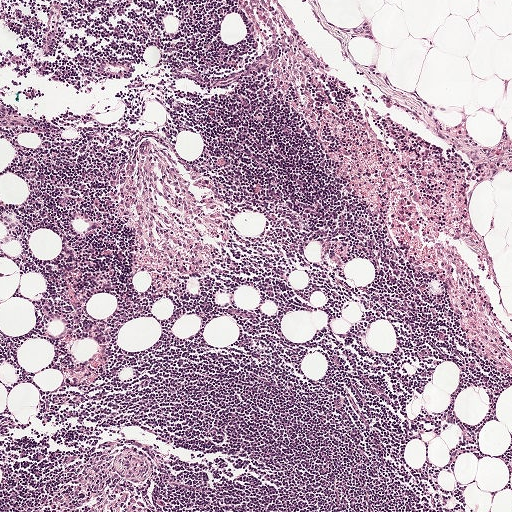
Lymph node section stained with H&E, from a whole-slide image of a breast-cancer sentinel node. Magnification about 5×, about 1 mm across the frame.